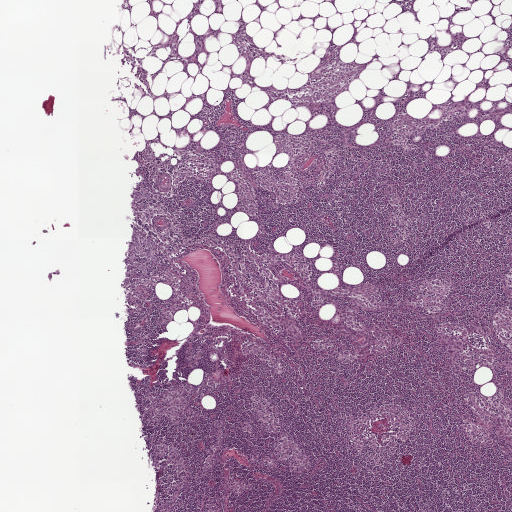
H&E-stained section of a sentinel lymph node (breast cancer), from a whole-slide image, viewed at about 2.5×: the field is about 2.0 mm across.
Two metastatic tumour regions, each outlined as a closed clockwise path in crop pixels (x, y), largest first: region 1: (133, 232), (151, 239), (156, 247), (155, 254), (158, 263), (148, 262), (148, 257), (141, 257), (136, 254), (129, 257), (127, 255), (136, 251), (134, 247), (125, 244), (128, 241), (132, 241); region 2: (145, 188), (150, 190), (151, 193), (150, 196), (146, 198), (142, 198), (136, 200), (134, 197), (134, 193), (142, 190).
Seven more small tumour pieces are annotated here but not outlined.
The annotated tumour makes up under 5% of the crop.